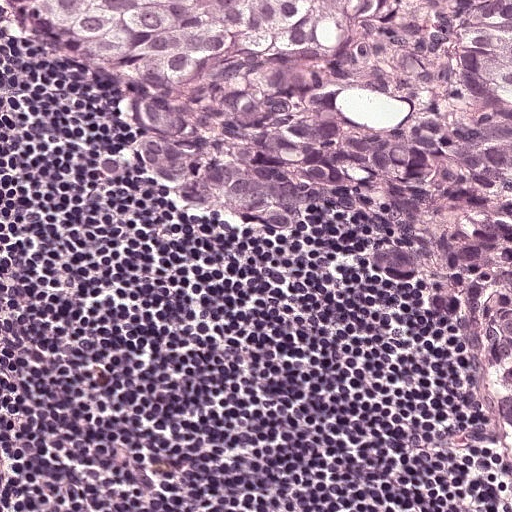
H&E-stained section of a sentinel lymph node (breast cancer), from a whole-slide image, viewed at about 20×: the field is about 0.25 mm across.
Question: Where is the metastatic tumour in this field? Give each region's outline as (x, y) pixel points.
Answer: One metastatic tumour region; its boundary, reduced to 11 corners and listed clockwise: (511, 0), (511, 511), (486, 360), (422, 322), (374, 314), (300, 269), (168, 228), (132, 170), (118, 96), (45, 58), (9, 4).
Tumour covers about 45% of the frame.

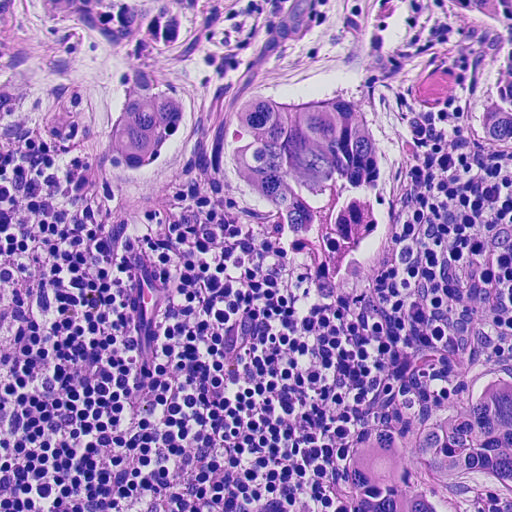
This is a crop of a whole-slide image: an H&E-stained breast-cancer sentinel lymph node section at roughly 20× magnification (the crop spans about 0.23 mm).
Question: Where is the metastatic tumour in this field? Give each region's outline as (x, y) pixel points.
Answer: Outlines of two tumour regions, largest first (closed clockwise paths, crop pixels): region 1: (0, 0), (511, 0), (511, 149), (472, 145), (469, 49), (438, 41), (382, 78), (374, 110), (390, 211), (362, 268), (328, 294), (282, 210), (228, 174), (198, 116), (178, 152), (142, 174), (104, 158), (113, 75), (72, 68), (0, 136); region 2: (511, 367), (511, 511), (344, 511), (345, 454), (372, 422), (454, 398).
Tumour covers about 35% of the frame.

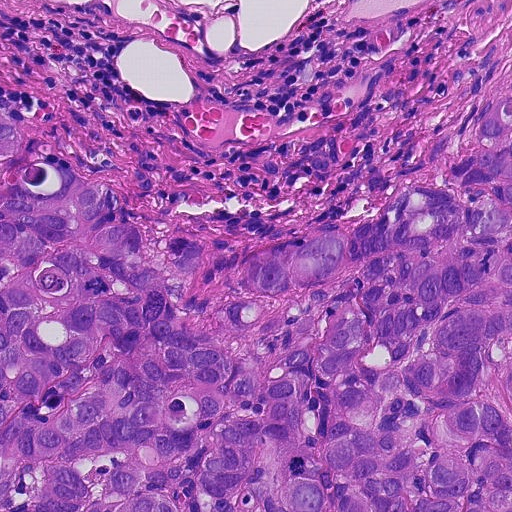
A 0.23-mm field of an H&E-stained sentinel lymph node from a breast-cancer patient (whole-slide image), shown at about 20×.
Question: Where is the metastatic tumour in this field? Give each region's outline as (x, y) pixel points.
Answer: Metastatic tumour outline, simplified to 11 points and listed clockwise in crop pixels (x, y): (509, 76), (511, 511), (0, 511), (0, 115), (116, 204), (164, 266), (158, 253), (181, 236), (236, 248), (346, 235), (441, 164).
About 60% of the image area is annotated as tumour.

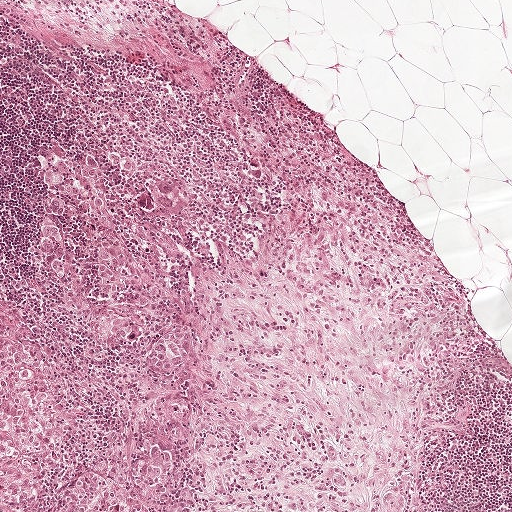
H&E-stained section of a sentinel lymph node (breast cancer), from a whole-slide image, viewed at about 5×: the field is about 1 mm across.
Question: Where is the metastatic tumour in this field? Give each region's outline as (x, y) pixel points.
Answer: Tumour region outline (a closed clockwise path, crop pixels): (55, 134), (164, 149), (203, 178), (218, 213), (210, 445), (168, 510), (0, 511), (0, 304), (54, 344), (71, 344), (39, 238), (36, 151).
About 25% of this field is tumour.